A 1.9-mm field of an H&E-stained sentinel lymph node from a breast-cancer patient (whole-slide image), shown at about 2.5×.
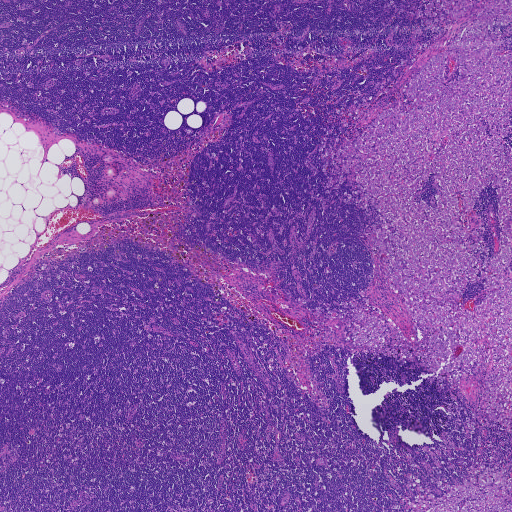
Question: Outline the metastatic carcinoma in this image, as closed paths of (x, y) pixel coordinates.
Answer: Five metastatic tumour regions, each outlined as a closed clockwise path in crop pixels (x, y), largest first: region 1: (511, 0), (511, 420), (476, 417), (474, 434), (472, 376), (445, 389), (418, 359), (351, 346), (343, 301), (423, 336), (360, 237), (377, 207), (344, 203), (361, 193), (354, 166), (327, 194), (334, 176), (322, 169), (395, 99), (413, 101), (403, 86), (457, 36), (423, 2); region 2: (482, 464), (507, 471), (511, 490), (505, 500), (511, 501), (511, 511), (410, 511), (414, 510), (422, 488), (432, 491), (430, 493), (435, 498), (442, 497), (450, 489), (440, 488), (436, 482), (439, 480), (454, 487), (464, 483), (463, 480), (471, 474), (478, 484), (485, 469), (480, 468); region 3: (362, 107), (367, 110), (360, 120), (352, 125), (345, 125), (339, 116), (335, 113), (337, 109), (348, 113), (354, 113); region 4: (324, 136), (330, 136), (328, 141), (328, 146), (332, 142), (337, 136), (340, 138), (337, 146), (328, 155), (323, 158), (317, 149); region 5: (378, 81), (390, 88), (390, 91), (388, 92), (380, 91), (374, 86).
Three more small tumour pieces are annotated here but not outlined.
The annotated tumour makes up about 20% of the crop.